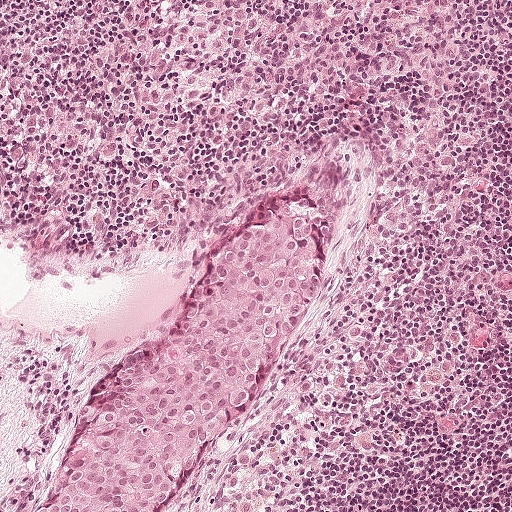
A 0.5-mm field of an H&E-stained sentinel lymph node from a breast-cancer patient (whole-slide image), shown at about 10×.
Question: Trace the edge of each tumour region in this crop, as (x, y) pixel points.
Answer: Tumour region outline (a closed clockwise path, crop pixels): (314, 186), (339, 220), (336, 274), (302, 346), (245, 393), (220, 445), (165, 511), (20, 511), (54, 476), (120, 358), (183, 315), (199, 277), (245, 229).
The annotated tumour makes up about 15% of the crop.